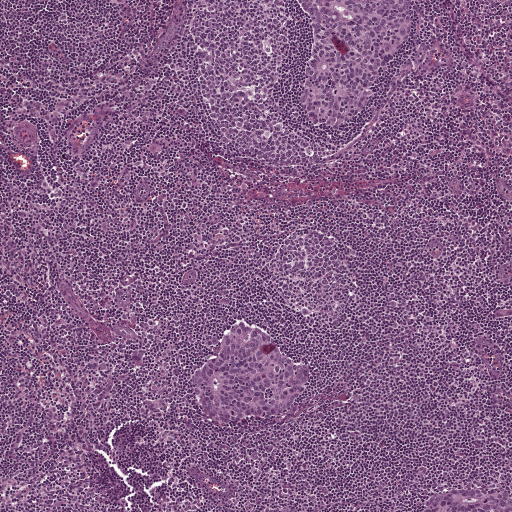
H&E-stained section of a sentinel lymph node (breast cancer), from a whole-slide image, viewed at about 5×: the field is about 1 mm across.
Question: Trace the edge of each tumour region in this crop, as (x, y) pixel points.
Answer: Boundaries of four metastatic tumour regions, simplified and listed clockwise, largest first: region 1: (295, 0), (411, 0), (416, 16), (412, 37), (383, 70), (364, 110), (346, 123), (314, 125), (306, 119), (301, 87), (310, 23); region 2: (248, 319), (270, 332), (284, 352), (308, 364), (312, 375), (310, 388), (295, 408), (272, 421), (236, 427), (212, 424), (203, 413), (191, 387), (192, 372), (228, 328); region 3: (483, 487), (508, 490), (511, 494), (511, 511), (422, 511), (424, 500), (434, 491), (446, 488); region 4: (145, 348), (146, 353), (142, 358), (136, 363), (132, 359), (130, 353), (135, 349).
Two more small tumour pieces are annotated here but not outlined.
About 10% of this field is tumour.